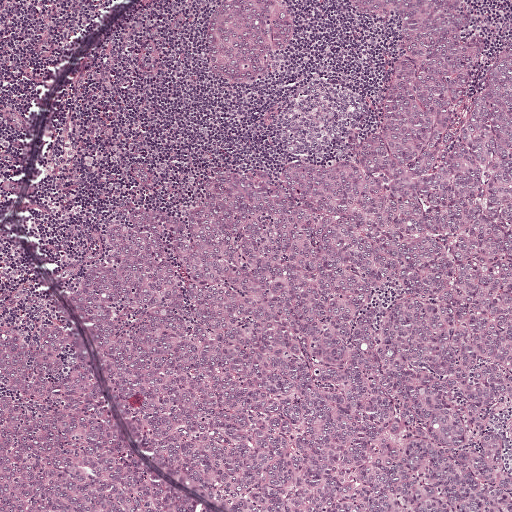
Lymph node section stained with H&E, from a whole-slide image of a breast-cancer sentinel node. Magnification about 5×, about 1 mm across the frame.
Two metastatic tumour regions, each outlined as a closed clockwise path in crop pixels (x, y), largest first: region 1: (342, 0), (464, 0), (464, 38), (478, 32), (488, 54), (470, 102), (511, 39), (511, 511), (0, 511), (8, 297), (27, 285), (54, 321), (55, 301), (105, 255), (123, 208), (182, 211), (218, 166), (336, 161), (369, 140), (399, 22), (365, 18); region 2: (224, 0), (280, 0), (292, 23), (290, 46), (280, 66), (245, 85), (223, 80), (215, 72), (206, 51), (206, 28), (216, 6).
The annotated tumour makes up about 70% of the crop.